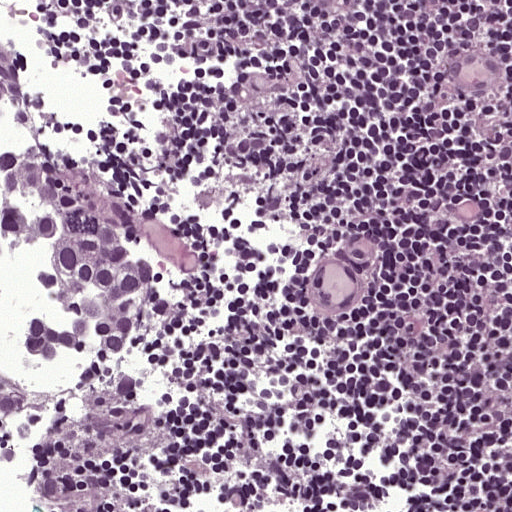
H&E-stained section of a sentinel lymph node (breast cancer), from a whole-slide image, viewed at about 20×: the field is about 0.25 mm across.
The outlined metastatic tumour's edge, as a closed clockwise path of 12 points: (0, 24), (30, 66), (42, 124), (66, 178), (118, 208), (155, 257), (152, 316), (122, 368), (77, 360), (20, 396), (8, 474), (0, 472).
About 15% of the image area is annotated as tumour.